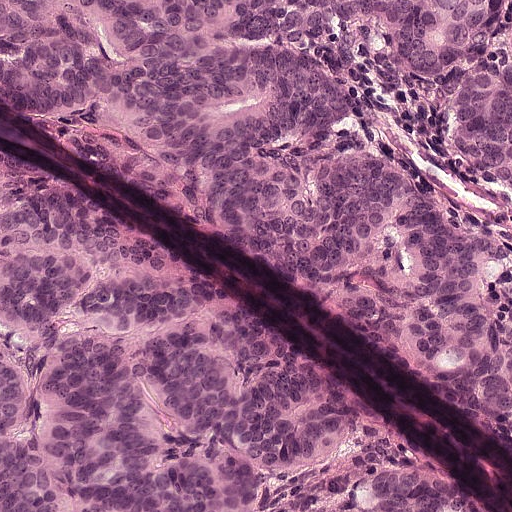
A 0.25-mm field of an H&E-stained sentinel lymph node from a breast-cancer patient (whole-slide image), shown at about 20×.
Two metastatic tumour regions, each outlined as a closed clockwise path in crop pixels (x, y), largest first: region 1: (0, 0), (511, 0), (511, 444), (474, 400), (411, 355), (2, 128); region 2: (0, 148), (300, 338), (422, 472), (477, 510), (0, 511).
Tumour covers about 90% of the frame.